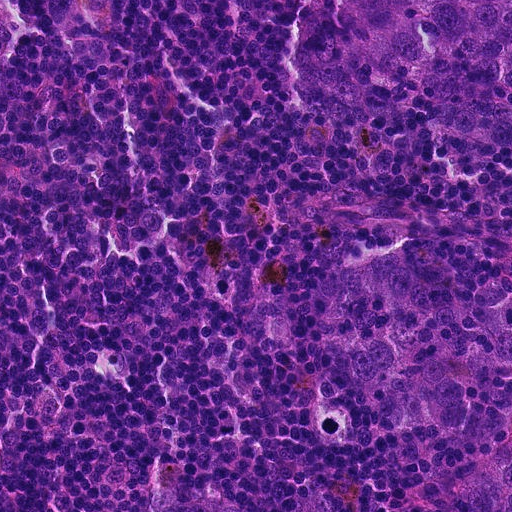
A 0.23-mm field of an H&E-stained sentinel lymph node from a breast-cancer patient (whole-slide image), shown at about 20×.
Question: Does this lymph node field contain metastatic tumour?
Answer: Yes.
Four metastatic tumour regions, each outlined as a closed clockwise path in crop pixels (x, y), largest first: region 1: (312, 0), (511, 0), (511, 143), (466, 139), (444, 128), (428, 111), (418, 88), (400, 72), (376, 72), (342, 105), (319, 104), (300, 90), (291, 67), (300, 18); region 2: (390, 249), (428, 279), (470, 336), (469, 290), (511, 273), (502, 324), (511, 333), (511, 363), (468, 378), (466, 425), (442, 432), (428, 413), (384, 428), (370, 408), (372, 384), (352, 370), (348, 322), (318, 284), (324, 261); region 3: (511, 440), (511, 511), (476, 511), (462, 500), (470, 477), (504, 443); region 4: (155, 482), (180, 488), (225, 504), (239, 511), (166, 511).
The annotated tumour makes up about 20% of the crop.